Image:
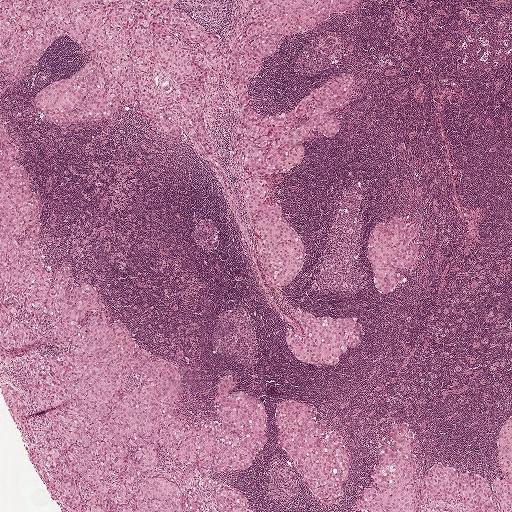
This is a crop of a whole-slide image: an H&E-stained breast-cancer sentinel lymph node section at roughly 2.5× magnification (the crop spans about 2.0 mm).
Question:
Where is the metastatic tumour in this field? Give each region's outline as (x, y) pixel points.
Answer:
Outlines of seven tumour regions, largest first (closed clockwise paths, crop pixels): region 1: (0, 114), (42, 197), (42, 252), (54, 271), (70, 259), (77, 285), (99, 288), (108, 322), (174, 360), (184, 420), (218, 418), (224, 373), (229, 393), (259, 398), (255, 458), (209, 474), (254, 511), (62, 511), (0, 391), (1, 380), (26, 388), (25, 357), (0, 357); region 2: (0, 0), (179, 0), (176, 9), (220, 36), (235, 0), (358, 0), (267, 47), (252, 78), (251, 105), (264, 115), (340, 71), (352, 79), (330, 110), (338, 128), (297, 141), (309, 154), (266, 193), (304, 243), (285, 286), (259, 256), (229, 144), (235, 118), (222, 104), (210, 112), (215, 160), (187, 97), (168, 114), (179, 141), (130, 97), (104, 120), (46, 120), (32, 93), (87, 51), (68, 32), (0, 87); region 3: (286, 398), (307, 401), (313, 405), (316, 419), (340, 432), (351, 471), (344, 493), (334, 506), (319, 506), (304, 480), (295, 470), (277, 435), (276, 402); region 4: (510, 414), (511, 511), (436, 511), (434, 506), (422, 504), (419, 490), (432, 464), (446, 464), (494, 480), (502, 476), (497, 446), (506, 418); region 5: (400, 421), (412, 430), (418, 454), (418, 475), (412, 511), (360, 511), (355, 502), (360, 489), (367, 486), (370, 480), (375, 458), (386, 433), (391, 425); region 6: (300, 306), (320, 315), (327, 313), (334, 316), (354, 318), (358, 324), (362, 342), (344, 352), (340, 361), (336, 364), (323, 364), (302, 358), (290, 349), (284, 336), (288, 329), (298, 333), (302, 329), (293, 308); region 7: (398, 214), (408, 219), (416, 227), (414, 235), (417, 251), (416, 260), (410, 270), (395, 267), (396, 270), (404, 277), (389, 291), (382, 291), (375, 284), (367, 262), (369, 233), (375, 222).
The annotated tumour makes up about 40% of the crop.

Image:
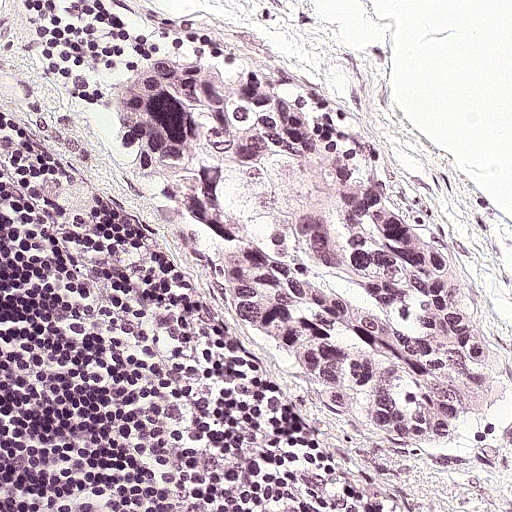
Lymph node section stained with H&E, from a whole-slide image of a breast-cancer sentinel node. Magnification about 20×, about 0.25 mm across the frame.
Question:
Where is the metastatic tumour in this field? Give each region's outline as (x, y) pixel points.
Answer:
One metastatic tumour region; its boundary, reduced to 19 corners and listed clockwise: (150, 56), (182, 57), (306, 104), (381, 172), (418, 228), (456, 252), (465, 302), (490, 327), (497, 377), (484, 442), (454, 460), (420, 460), (368, 439), (306, 389), (253, 331), (210, 244), (169, 214), (114, 114), (114, 92).
The annotated tumour makes up about 30% of the crop.

Image:
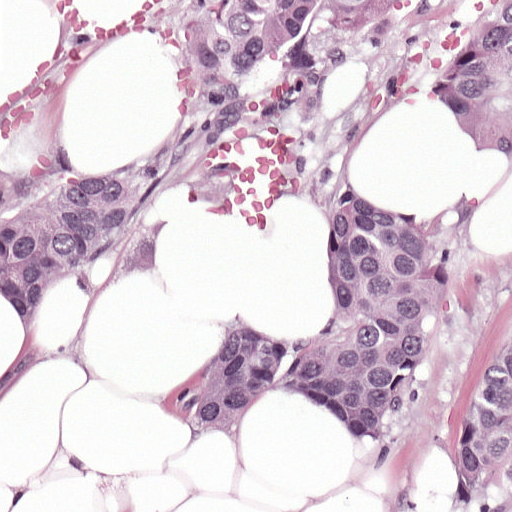
Lymph node section stained with H&E, from a whole-slide image of a breast-cancer sentinel node. Magnification about 20×, about 0.25 mm across the frame.
Question:
Where is the metastatic tumour in this field? Give each region's outline as (x, y) pixel points.
Answer:
Outlines of three tumour regions, largest first (closed clockwise paths, crop pixels): region 1: (324, 196), (368, 196), (463, 234), (511, 221), (511, 511), (448, 511), (456, 476), (286, 401), (218, 448), (164, 441), (161, 391), (231, 309), (274, 329), (328, 309); region 2: (209, 0), (407, 0), (214, 142), (158, 226), (146, 226), (66, 304), (24, 328), (0, 308), (0, 213), (14, 196), (108, 162), (196, 112); region 3: (499, 0), (511, 0), (511, 165), (506, 166), (436, 92), (480, 16).
About 40% of this field is tumour.

Image:
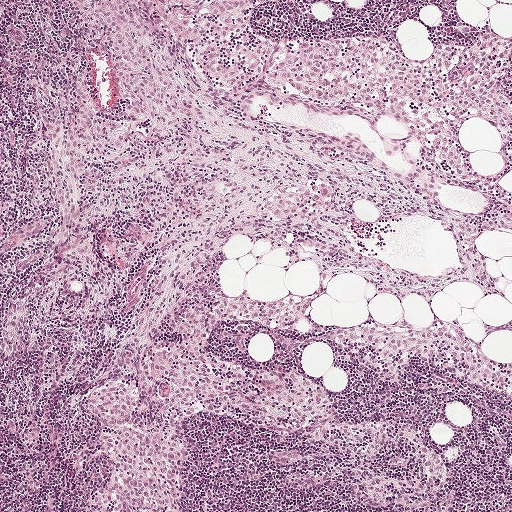
A 1-mm field of an H&E-stained sentinel lymph node from a breast-cancer patient (whole-slide image), shown at about 5×.
Question:
Where is the metastatic tumour in this field? Give each region's outline as (x, y) pixel points.
Answer:
One metastatic tumour region; its boundary, reduced to 20 corners and listed clockwise: (70, 0), (138, 0), (149, 19), (154, 46), (162, 68), (170, 78), (175, 78), (173, 88), (167, 91), (164, 106), (156, 108), (148, 101), (134, 112), (125, 108), (120, 101), (116, 55), (99, 43), (77, 16), (65, 12), (65, 4).
Under 5% of this field is tumour.